Image:
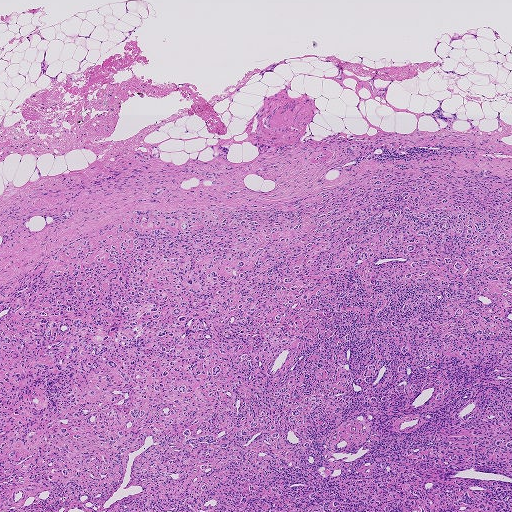
Lymph node section stained with H&E, from a whole-slide image of a breast-cancer sentinel node. Magnification about 2.5×, about 1.9 mm across the frame.
Question:
Which parts of this field are metastatic tumour? Answer with the outline of each region, in pixels.
Answer:
Metastatic tumour outline, simplified to 7 points and listed clockwise in crop pixels (x, y): (401, 166), (511, 175), (511, 511), (0, 511), (0, 283), (136, 209), (235, 209).
About 60% of this field is tumour.